Question: 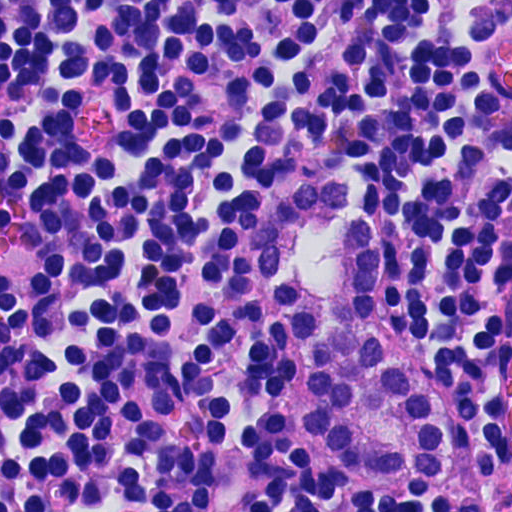
At roughly what magnification is this field shown?

Choices:
 (A) about 20×
 (B) about 5×
 (C) about 2.5×
 (D) about 10×
 (E) about 40×

Answer: (E) about 40×
This is a crop of a whole-slide image: an H&E-stained breast-cancer sentinel lymph node section at roughly 40× magnification (the crop spans about 0.12 mm).
The outlined metastatic tumour's edge, as a closed clockwise path of 12 points: (348, 179), (384, 231), (370, 291), (445, 391), (464, 451), (414, 489), (353, 487), (306, 446), (289, 331), (247, 284), (238, 222), (287, 184).
Tumour covers about 15% of the frame.